H&E-stained section of a sentinel lymph node (breast cancer), from a whole-slide image, viewed at about 5×: the field is about 1 mm across.
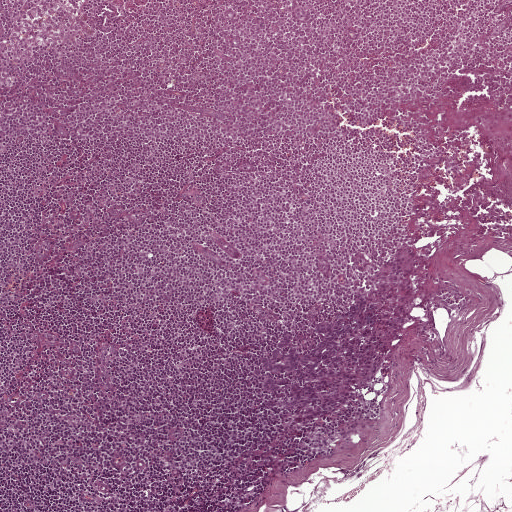
One metastatic tumour region; its boundary, reduced to 21 corners and listed clockwise: (402, 244), (417, 247), (420, 255), (418, 296), (403, 339), (394, 342), (387, 377), (380, 372), (365, 389), (366, 401), (325, 423), (295, 430), (287, 426), (263, 404), (249, 365), (293, 329), (300, 352), (316, 343), (313, 324), (352, 303), (366, 279).
About 5% of the image area is annotated as tumour.